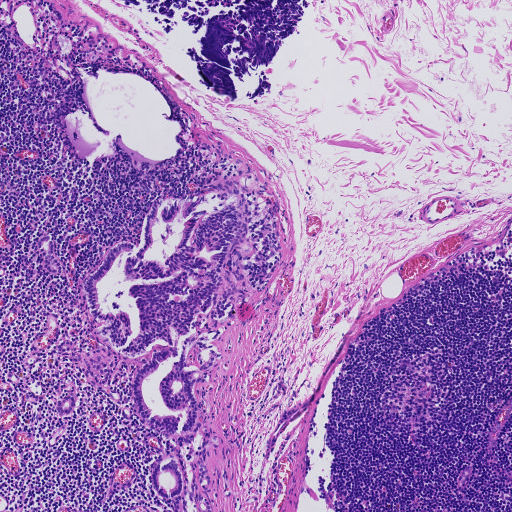
This is a crop of a whole-slide image: an H&E-stained breast-cancer sentinel lymph node section at roughly 5× magnification (the crop spans about 0.93 mm).
Outlines of eight tumour regions, largest first (closed clockwise paths, crop pixels): region 1: (243, 168), (240, 185), (255, 249), (247, 265), (250, 295), (210, 343), (222, 357), (209, 381), (194, 385), (204, 447), (190, 462), (136, 410), (138, 370), (169, 345), (157, 340), (147, 352), (124, 357), (98, 334), (83, 285), (112, 247), (120, 241), (138, 248), (159, 198), (193, 195); region 2: (173, 452), (184, 477), (184, 496), (180, 511), (172, 511), (174, 500), (161, 498), (155, 490), (151, 482), (154, 463), (159, 457); region 3: (99, 350), (109, 361), (112, 368), (112, 375), (107, 381), (101, 384), (94, 382), (90, 376), (85, 366), (93, 354); region 4: (42, 236), (50, 236), (54, 242), (52, 250), (62, 262), (64, 270), (58, 274), (50, 274), (44, 269), (42, 255), (37, 249), (36, 241); region 5: (63, 338), (71, 340), (77, 345), (74, 352), (82, 354), (83, 361), (76, 364), (70, 359), (73, 353), (66, 354), (58, 352), (58, 344); region 6: (73, 392), (75, 401), (75, 407), (72, 413), (63, 416), (57, 412), (56, 405), (61, 399); region 7: (200, 459), (206, 465), (209, 474), (210, 484), (208, 492), (201, 487), (197, 478), (197, 468); region 8: (198, 492), (209, 499), (212, 508), (212, 511), (198, 511), (197, 511).
About 10% of this field is tumour.